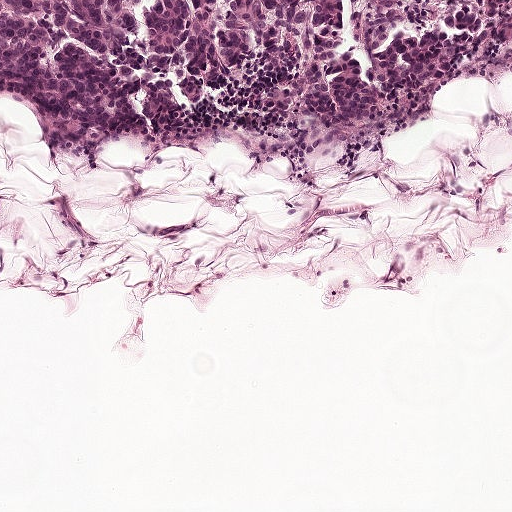
H&E-stained section of a sentinel lymph node (breast cancer), from a whole-slide image, viewed at about 10×: the field is about 0.5 mm across.
One metastatic tumour region; its boundary, reduced to 16 corners and listed clockwise: (0, 0), (511, 0), (511, 78), (464, 82), (396, 144), (350, 149), (296, 174), (273, 174), (241, 142), (159, 160), (141, 140), (113, 140), (99, 163), (46, 160), (25, 108), (2, 104).
Tumour covers about 25% of the frame.